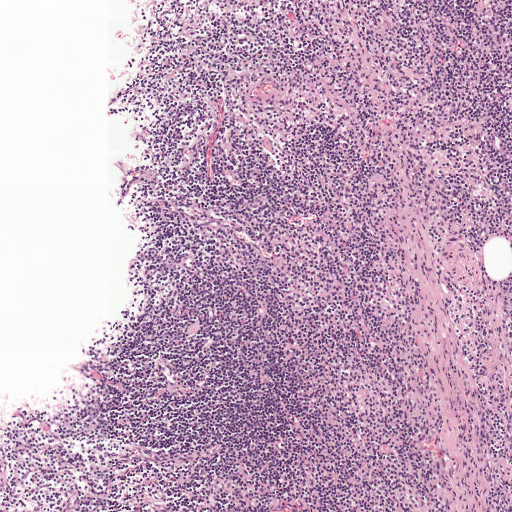
H&E-stained section of a sentinel lymph node (breast cancer), from a whole-slide image, viewed at about 5×: the field is about 1 mm across.